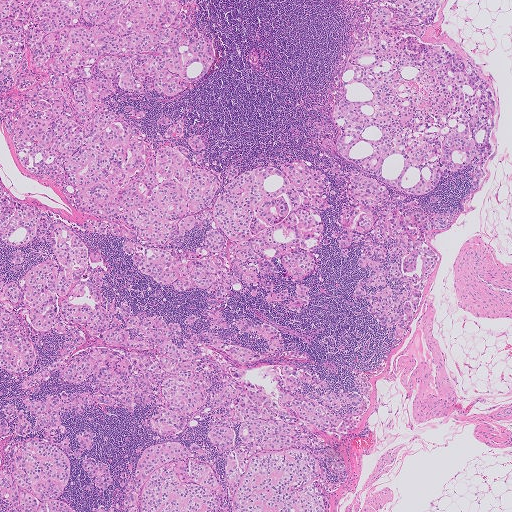
Lymph node section stained with H&E, from a whole-slide image of a breast-cancer sentinel node. Magnification about 2.5×, about 2.0 mm across the frame.
Four metastatic tumour regions, each outlined as a closed clockwise path in crop pixels (x, y), largest first: region 1: (0, 174), (100, 250), (102, 293), (370, 394), (326, 443), (328, 511), (233, 511), (206, 406), (178, 435), (147, 406), (64, 415), (112, 465), (100, 490), (71, 460), (66, 500), (90, 506), (115, 492), (128, 452), (182, 442), (210, 448), (224, 511), (0, 511); region 2: (0, 0), (198, 0), (213, 52), (194, 89), (111, 100), (140, 105), (146, 131), (173, 117), (199, 127), (218, 174), (285, 160), (327, 174), (308, 298), (229, 306), (287, 347), (196, 328), (185, 319), (209, 322), (205, 294), (136, 278), (115, 240), (29, 175), (7, 139); region 3: (445, 0), (428, 26), (499, 90), (476, 160), (439, 179), (452, 217), (426, 229), (435, 256), (402, 337), (388, 337), (349, 296), (351, 256), (338, 259), (318, 245), (337, 224), (344, 171), (357, 164), (338, 144), (325, 90), (348, 34), (344, 6); region 4: (254, 48), (257, 52), (258, 57), (257, 66), (254, 66), (251, 64), (247, 59), (248, 52), (250, 49).
The annotated tumour makes up about 65% of the crop.